Question: 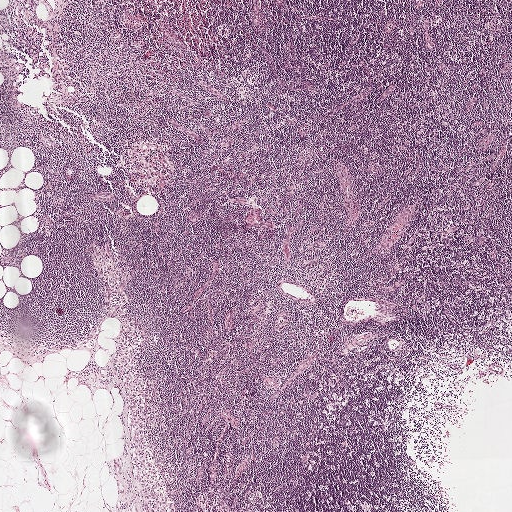
At roughly what magnification is this field shown?

Choices:
 (A) about 40×
 (B) about 5×
 (C) about 2.5×
 (D) about 10×
 (E) about 20×

Answer: (C) about 2.5×
This is a crop of a whole-slide image: an H&E-stained breast-cancer sentinel lymph node section at roughly 2.5× magnification (the crop spans about 2.0 mm).